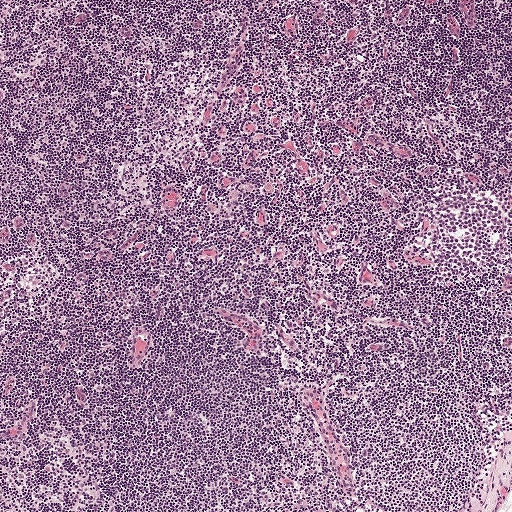
This is a crop of a whole-slide image: an H&E-stained breast-cancer sentinel lymph node section at roughly 5× magnification (the crop spans about 1 mm).